A 0.46-mm field of an H&E-stained sentinel lymph node from a breast-cancer patient (whole-slide image), shown at about 10×.
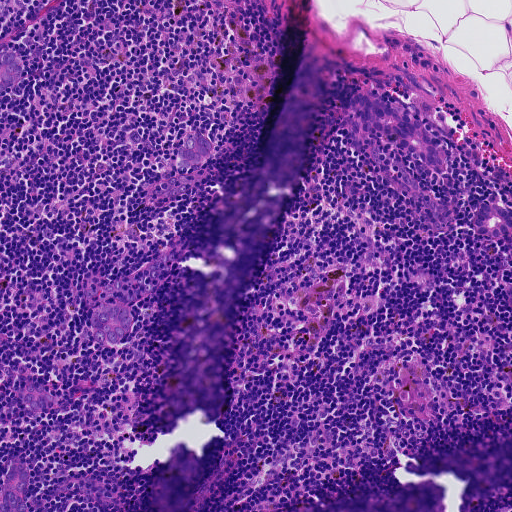
Boundaries of seven metastatic tumour regions, simplified and listed clockwise, largest first: region 1: (359, 92), (418, 114), (440, 134), (449, 154), (448, 164), (438, 169), (420, 162), (383, 134), (372, 134), (358, 150), (343, 124), (349, 115), (350, 96); region 2: (110, 298), (131, 308), (130, 326), (126, 336), (120, 344), (106, 346), (96, 342), (92, 333), (86, 325), (89, 316), (101, 300); region 3: (195, 132), (205, 134), (213, 140), (215, 150), (211, 158), (203, 165), (188, 172), (178, 170), (175, 160), (176, 151), (186, 134); region 4: (22, 458), (29, 469), (26, 488), (28, 511), (0, 511), (0, 506), (7, 491), (6, 471), (12, 462); region 5: (480, 202), (500, 205), (509, 210), (511, 215), (511, 229), (507, 236), (497, 237), (476, 229), (474, 220); region 6: (11, 49), (21, 52), (23, 71), (20, 80), (0, 94), (0, 53); region 7: (35, 383), (45, 386), (51, 394), (59, 401), (43, 413), (34, 412), (27, 405), (22, 395), (26, 386).
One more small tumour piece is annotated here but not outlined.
The annotated tumour makes up about 5% of the crop.